Question: 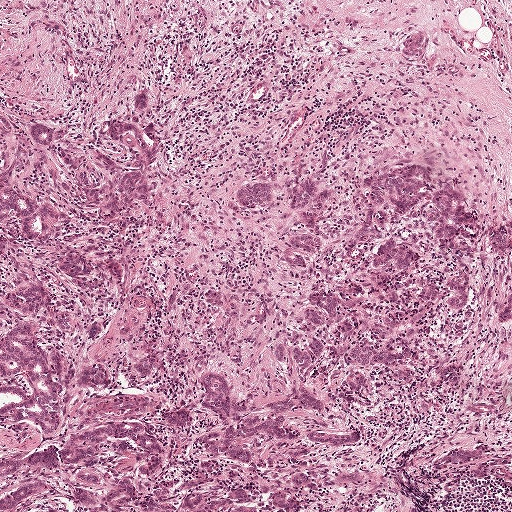
A 1-mm field of an H&E-stained sentinel lymph node from a breast-cancer patient (whole-slide image), shown at about 5×.
About how much of this crop is taken up by metastatic carcinoma?

Choices:
 (A) about 50% or more
 (B) about 10% to 20%
 (C) about 25% to 45%
 (D) about 5% or less
 (E) none: no tumour is outlined

Answer: (A) about 50% or more
Boundaries of two metastatic tumour regions, simplified and listed clockwise, largest first: region 1: (150, 86), (170, 97), (176, 137), (126, 274), (115, 351), (220, 371), (258, 408), (276, 395), (303, 289), (242, 214), (241, 185), (349, 185), (424, 166), (511, 213), (511, 342), (460, 388), (402, 397), (384, 434), (345, 472), (342, 493), (314, 511), (0, 511), (0, 168), (34, 122); region 2: (461, 450), (468, 455), (480, 453), (489, 457), (489, 460), (478, 469), (464, 469), (441, 464).
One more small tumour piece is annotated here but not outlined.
About 50% of the field is tumour.